Question: 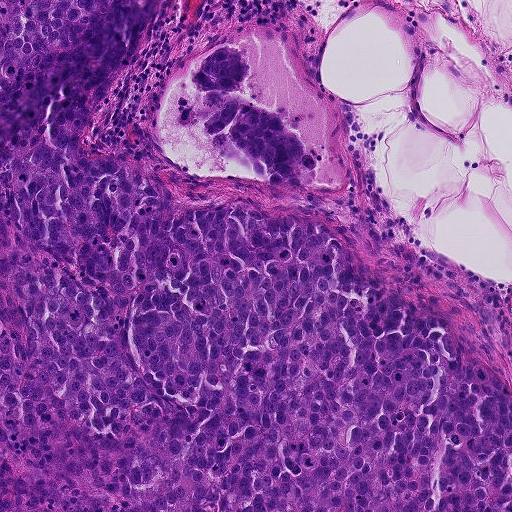
This is a crop of a whole-slide image: an H&E-stained breast-cancer sentinel lymph node section at roughly 10× magnification (the crop spans about 0.46 mm).
What fraction of the image area is metastatic tumour?

Choices:
 (A) none: no tumour is outlined
 (B) about 5% or less
 (C) about 50% or more
 (D) about 25% to 45%
 (E) about 10% to 20%

Answer: (C) about 50% or more
About 70% of the field is tumour.
Boundaries of two metastatic tumour regions, simplified and listed clockwise, largest first: region 1: (0, 0), (161, 0), (131, 70), (90, 125), (93, 155), (126, 153), (194, 200), (244, 197), (276, 214), (307, 204), (384, 277), (446, 311), (511, 386), (511, 511), (0, 511); region 2: (228, 44), (242, 49), (251, 61), (250, 75), (236, 91), (298, 132), (318, 157), (319, 172), (312, 185), (298, 190), (226, 161), (204, 140), (201, 126), (209, 114), (199, 104), (198, 118), (186, 126), (173, 120), (171, 104), (182, 93), (202, 92), (192, 81), (203, 58), (213, 48).